This is a crop of a whole-slide image: an H&E-stained breast-cancer sentinel lymph node section at roughly 5× magnification (the crop spans about 1 mm).
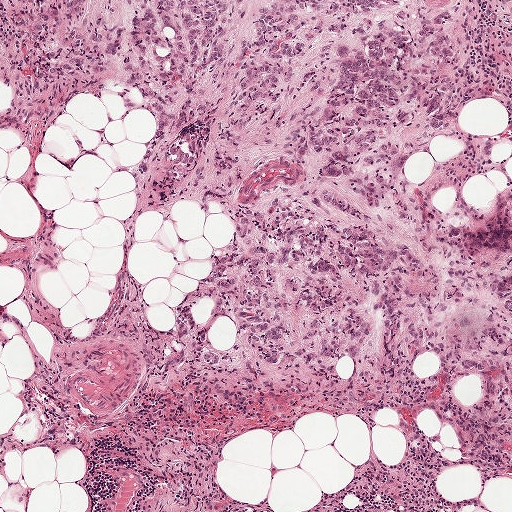
Question: Which parts of this field are metastatic tumour?
Answer: Two metastatic tumour regions, each outlined as a closed clockwise path in crop pixels (x, y), largest first: region 1: (117, 0), (461, 0), (465, 69), (511, 128), (511, 413), (412, 371), (355, 382), (331, 403), (211, 398), (190, 364), (190, 341), (250, 285), (249, 253), (226, 228), (166, 207), (172, 129), (142, 106), (141, 60); region 2: (115, 0), (135, 49), (135, 71), (104, 92), (80, 97), (48, 96), (42, 84), (37, 31), (28, 1).
The annotated tumour makes up about 50% of the crop.